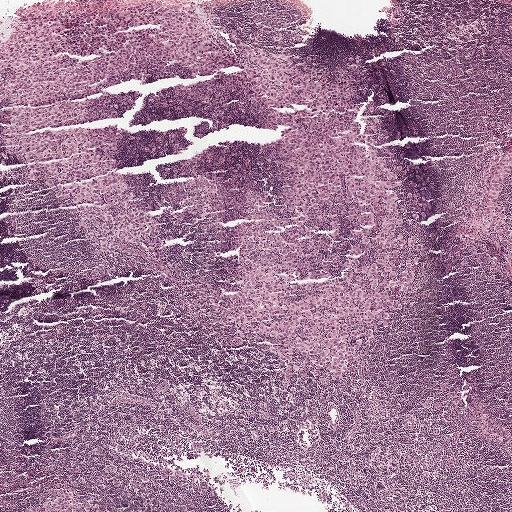
A 2.0-mm field of an H&E-stained sentinel lymph node from a breast-cancer patient (whole-slide image), shown at about 2.5×.
Metastatic tumour is annotated in this field.
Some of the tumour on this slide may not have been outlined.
Boundaries of four metastatic tumour regions, simplified and listed clockwise, largest first: region 1: (174, 0), (366, 96), (405, 174), (399, 209), (423, 253), (404, 311), (341, 389), (297, 358), (278, 364), (198, 323), (161, 266), (126, 248), (95, 256), (0, 157), (0, 34), (38, 2); region 2: (511, 146), (511, 190), (507, 188), (501, 189), (498, 191), (498, 195), (504, 200), (511, 202), (511, 258), (502, 251), (497, 244), (481, 231), (478, 224), (479, 202), (491, 173); region 3: (64, 479), (79, 486), (78, 498), (93, 503), (106, 511), (28, 511), (37, 503), (45, 491); region 4: (163, 469), (192, 478), (201, 494), (198, 496), (189, 496), (159, 479), (158, 475).
About 40% of the image area is annotated as tumour.